Image:
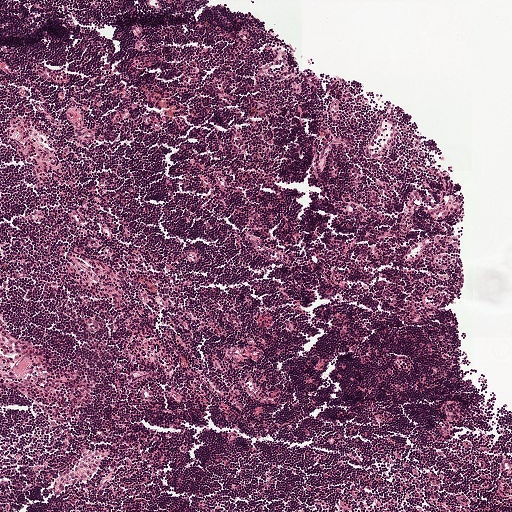
This is a crop of a whole-slide image: an H&E-stained breast-cancer sentinel lymph node section at roughly 5× magnification (the crop spans about 1 mm).
Question:
Is any metastatic breast cancer visible in this crop?
Answer:
No, this field holds no outlined metastasis.